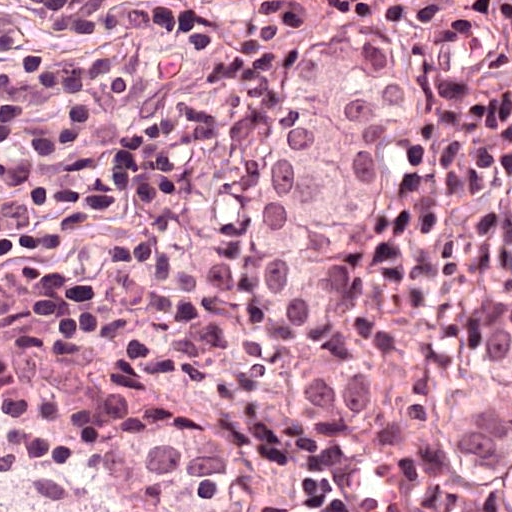
This is a crop of a whole-slide image: an H&E-stained breast-cancer sentinel lymph node section at roughly 40× magnification (the crop spans about 0.12 mm).
Boundaries of two metastatic tumour regions, simplified and listed clockwise, largest first: region 1: (323, 31), (427, 65), (417, 129), (412, 410), (407, 434), (386, 446), (299, 446), (260, 434), (212, 357), (223, 281); region 2: (511, 351), (511, 511), (457, 511), (462, 391), (470, 389), (486, 365), (499, 360), (501, 354).
About 30% of the image area is annotated as tumour.